Question: 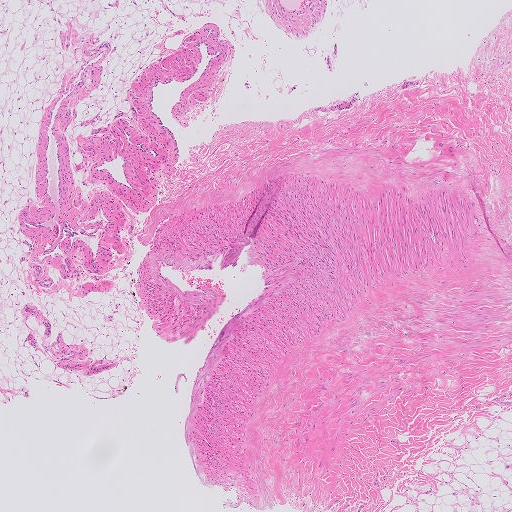
At roughly what magnification is this field shown?

Choices:
 (A) about 20×
 (B) about 40×
 (C) about 2.5×
 (D) about 5×
 (E) about 10×

Answer: (C) about 2.5×
H&E-stained section of a sentinel lymph node (breast cancer), from a whole-slide image, viewed at about 2.5×: the field is about 2.0 mm across.